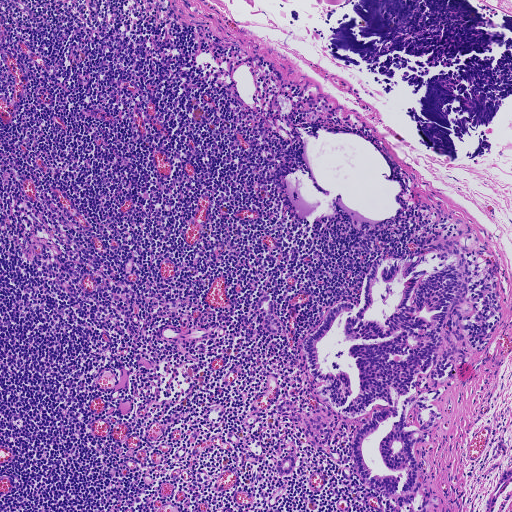
This is a crop of a whole-slide image: an H&E-stained breast-cancer sentinel lymph node section at roughly 5× magnification (the crop spans about 0.93 mm).
Five metastatic tumour regions, each outlined as a closed clockwise path in crop pixels (x, y), largest first: region 1: (463, 228), (460, 245), (475, 309), (467, 325), (470, 355), (430, 403), (442, 417), (429, 441), (414, 445), (423, 511), (400, 511), (356, 470), (358, 430), (389, 405), (377, 400), (367, 412), (344, 417), (318, 394), (303, 345), (332, 307), (340, 301), (358, 308), (379, 258), (413, 255); region 2: (319, 410), (329, 421), (332, 428), (332, 435), (327, 441), (321, 444), (314, 442), (310, 436), (305, 426), (313, 414); region 3: (262, 296), (270, 296), (274, 302), (272, 310), (282, 322), (284, 330), (278, 334), (270, 334), (264, 329), (262, 315), (257, 309), (256, 301); region 4: (283, 398), (291, 400), (297, 405), (294, 412), (302, 414), (303, 421), (296, 424), (290, 419), (293, 413), (286, 414), (278, 412), (278, 404); region 5: (293, 452), (295, 461), (295, 467), (292, 473), (283, 476), (277, 472), (276, 465), (281, 459).
The annotated tumour makes up about 10% of the crop.